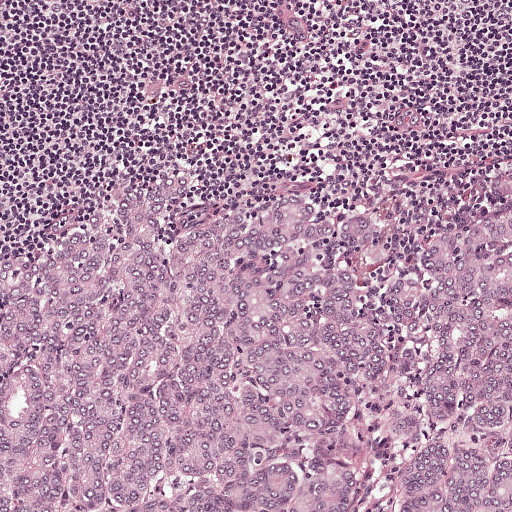
A 0.5-mm field of an H&E-stained sentinel lymph node from a breast-cancer patient (whole-slide image), shown at about 10×.
Tumour region outline (a closed clockwise path, crop pixels): (177, 164), (195, 175), (156, 225), (165, 244), (280, 192), (427, 225), (467, 210), (487, 173), (508, 172), (511, 511), (0, 511), (0, 256), (50, 241).
About 60% of this field is tumour.